Image:
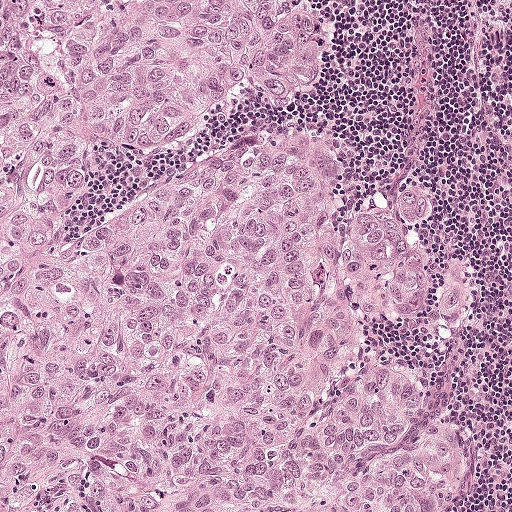
Lymph node section stained with H&E, from a whole-slide image of a breast-cancer sentinel node. Magnification about 10×, about 0.5 mm across the frame.
Question:
Is any metastatic breast cancer visible in this crop?
Answer:
Yes.
The outlined metastatic tumour's edge, as a closed clockwise path of 23 points: (0, 0), (303, 0), (320, 16), (305, 98), (237, 90), (175, 146), (108, 154), (68, 241), (289, 130), (340, 150), (336, 234), (362, 206), (420, 194), (420, 294), (449, 265), (466, 322), (374, 320), (358, 358), (420, 386), (418, 423), (461, 456), (436, 510), (0, 511).
About 70% of the image area is annotated as tumour.